A 0.23-mm field of an H&E-stained sentinel lymph node from a breast-cancer patient (whole-slide image), shown at about 20×.
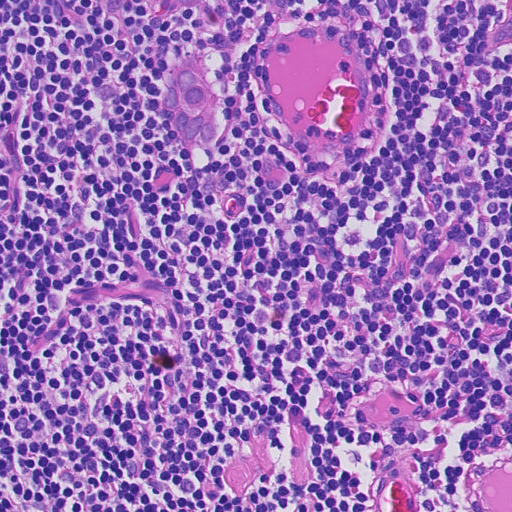
The outlined metastatic tumour's edge, as a closed clockwise path of 9 points: (182, 62), (194, 62), (222, 98), (219, 118), (222, 134), (212, 148), (195, 146), (160, 120), (158, 93).
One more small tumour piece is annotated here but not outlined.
The annotated tumour makes up under 5% of the crop.